This is a crop of a whole-slide image: an H&E-stained breast-cancer sentinel lymph node section at roughly 5× magnification (the crop spans about 0.93 mm).
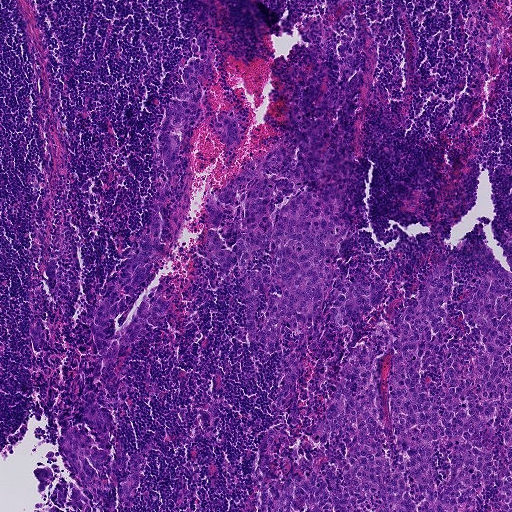
Two metastatic tumour regions, each outlined as a closed clockwise path in crop pixels (x, y), largest first: region 1: (203, 33), (201, 95), (218, 118), (235, 114), (236, 161), (317, 122), (352, 147), (344, 261), (384, 288), (356, 339), (396, 318), (448, 254), (450, 328), (485, 347), (460, 299), (494, 277), (476, 240), (511, 274), (511, 511), (258, 511), (282, 366), (232, 328), (270, 249), (207, 292), (203, 204), (241, 167), (222, 161), (203, 108), (169, 254), (114, 331), (159, 282), (175, 306), (123, 359), (94, 344), (94, 306), (146, 222), (165, 105); region 2: (89, 402), (109, 412), (125, 452), (151, 441), (154, 448), (126, 508), (116, 498), (119, 511), (49, 511), (48, 496), (56, 484), (36, 491), (33, 470), (46, 465), (54, 476), (80, 489), (66, 472), (60, 455), (43, 458), (58, 450), (59, 429), (78, 418), (82, 405).
The annotated tumour makes up about 35% of the crop.